H&E-stained section of a sentinel lymph node (breast cancer), from a whole-slide image, viewed at about 20×: the field is about 0.25 mm across.
Question: 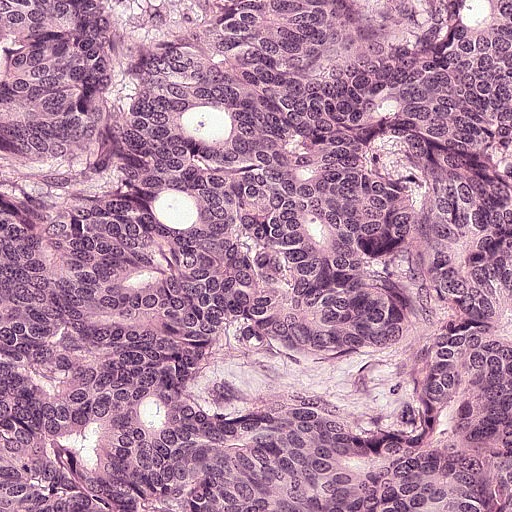
What fraction of the image area is metastatic tumour?

Choices:
 (A) about 5% or less
 (B) none: no tumour is outlined
 (C) about 25% to 45%
 (D) about 10% to 20%
 (E) about 50% or more

Answer: (E) about 50% or more
Over 95% of the field is tumour.
Metastatic tumour covers the whole field.